A 0.25-mm field of an H&E-stained sentinel lymph node from a breast-cancer patient (whole-slide image), shown at about 20×.
Image:
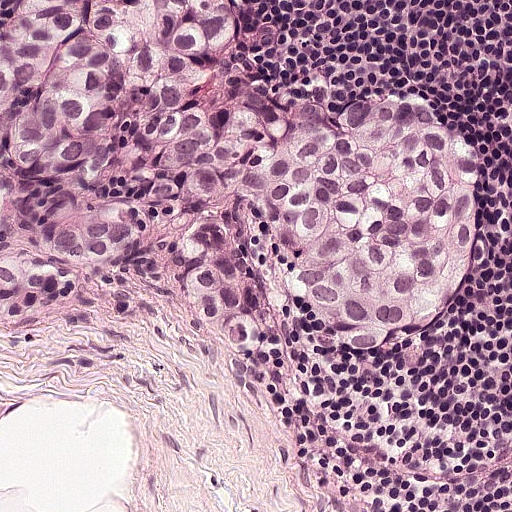
Question:
Is there metastatic carcinoma in this field?
Answer:
Yes.
Metastatic tumour outline, simplified to 19 points and listed clockwise in crop pixels (x, y): (251, 0), (273, 98), (401, 96), (446, 110), (483, 153), (476, 242), (437, 324), (400, 348), (312, 330), (278, 355), (236, 350), (210, 326), (198, 280), (164, 224), (101, 266), (50, 326), (0, 326), (0, 14), (18, 2).
About 50% of the image area is annotated as tumour.